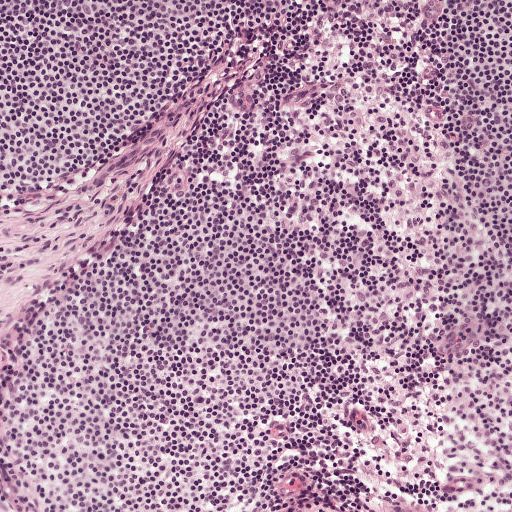
A 0.5-mm field of an H&E-stained sentinel lymph node from a breast-cancer patient (whole-slide image), shown at about 10×.